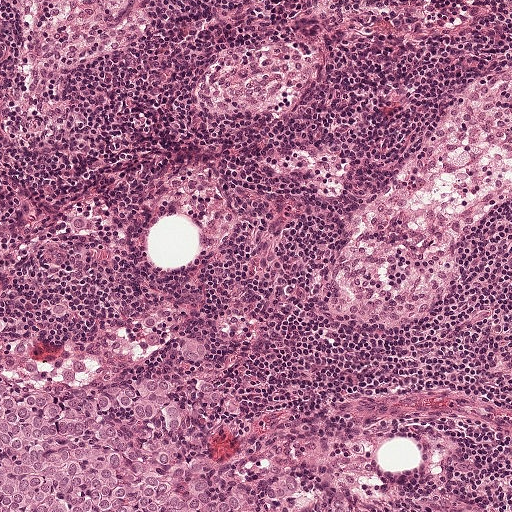
A 0.5-mm field of an H&E-stained sentinel lymph node from a breast-cancer patient (whole-slide image), shown at about 10×.
The outlined metastatic tumour's edge, as a closed clockwise path of 17 points: (199, 337), (220, 366), (228, 401), (190, 424), (187, 440), (196, 456), (224, 469), (267, 458), (328, 474), (349, 485), (372, 511), (0, 511), (0, 380), (42, 391), (105, 388), (164, 361), (178, 340).
About 15% of this field is tumour.